Image:
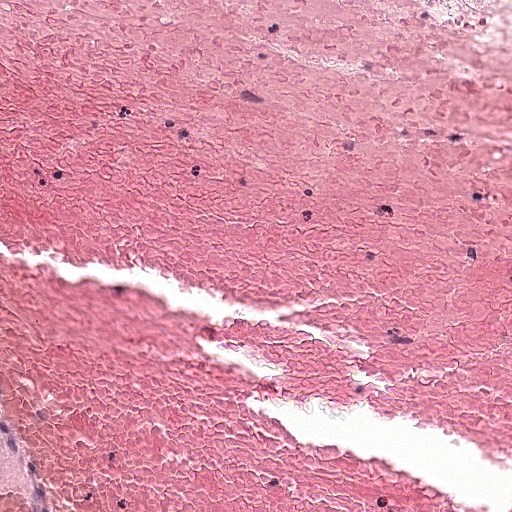
H&E-stained section of a sentinel lymph node (breast cancer), from a whole-slide image, viewed at about 20×: the field is about 0.25 mm across.
Question:
Does this lymph node field contain metastatic tumour?
Answer:
No. No metastatic tumour is outlined in this field.